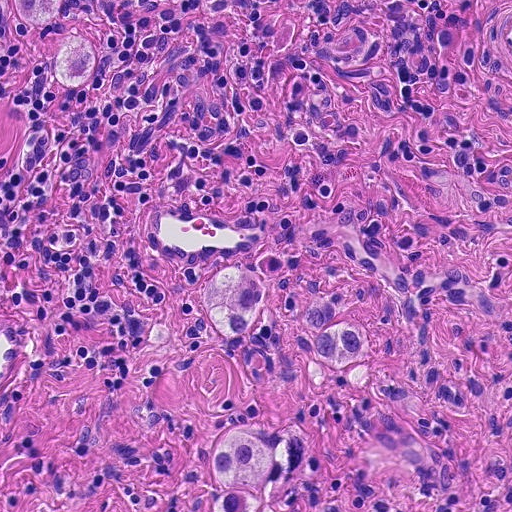
This is a crop of a whole-slide image: an H&E-stained breast-cancer sentinel lymph node section at roughly 20× magnification (the crop spans about 0.23 mm).
Question: Show where the tumour is in this image.
Answer: Boundaries of three metastatic tumour regions, simplified and listed clockwise, largest first: region 1: (250, 423), (300, 432), (310, 458), (294, 476), (270, 471), (258, 511), (218, 511), (222, 490), (214, 481), (208, 456), (221, 434); region 2: (226, 262), (250, 266), (267, 285), (251, 336), (226, 339), (208, 322), (200, 298), (206, 279); region 3: (316, 292), (336, 310), (330, 320), (350, 316), (369, 333), (368, 358), (346, 370), (320, 362), (299, 346), (303, 315).
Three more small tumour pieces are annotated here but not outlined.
Tumour covers about 5% of the frame.